Image:
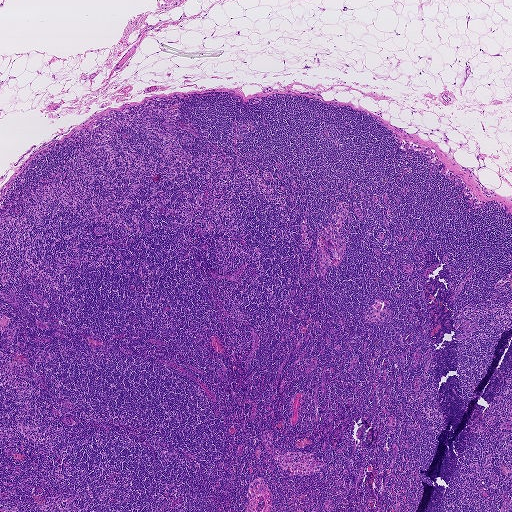
A 1.9-mm field of an H&E-stained sentinel lymph node from a breast-cancer patient (whole-slide image), shown at about 2.5×.
Question:
Is there metastatic carcinoma in this field?
Answer:
No, this field holds no outlined metastasis.